This is a crop of a whole-slide image: an H&E-stained breast-cancer sentinel lymph node section at roughly 2.5× magnification (the crop spans about 1.9 mm).
Image:
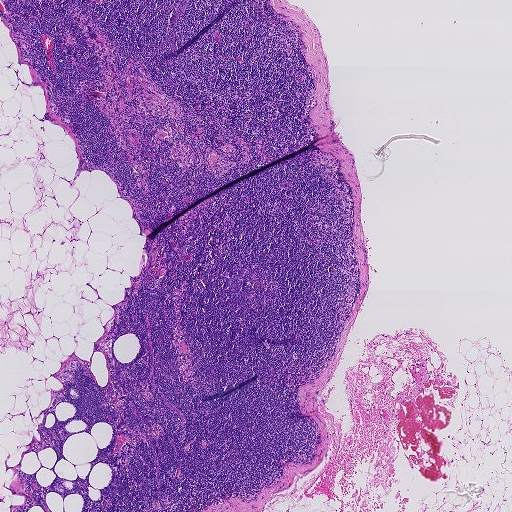
Question:
Is there metastatic carcinoma in this field?
Answer:
No. No metastatic tumour is outlined in this field.